This is a crop of a whole-slide image: an H&E-stained breast-cancer sentinel lymph node section at roughly 20× magnification (the crop spans about 0.26 mm).
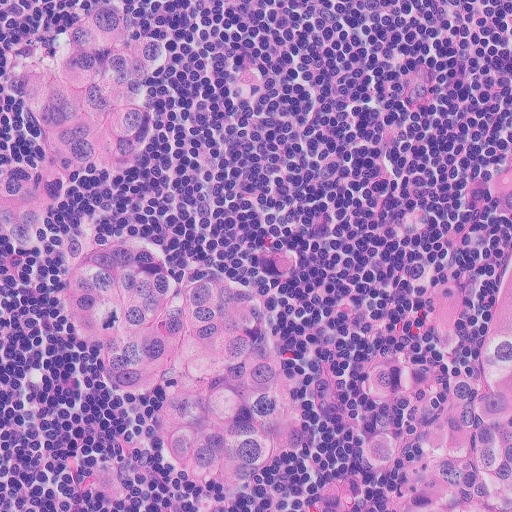
Boundaries of two metastatic tumour regions, simplified and listed clockwise, largest first: region 1: (67, 20), (181, 58), (138, 158), (200, 248), (297, 299), (290, 422), (200, 497), (102, 438), (48, 340), (0, 283), (0, 84); region 2: (431, 190), (511, 190), (511, 511), (326, 511), (360, 402), (382, 291).
Tumour covers about 50% of the frame.